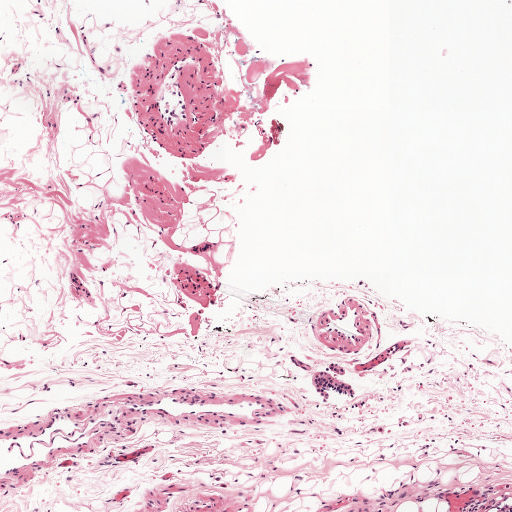
This is a crop of a whole-slide image: an H&E-stained breast-cancer sentinel lymph node section at roughly 5× magnification (the crop spans about 1 mm).
Tumour region outline (a closed clockwise path, crop pixels): (334, 362), (344, 366), (345, 375), (341, 378), (350, 384), (356, 392), (356, 396), (351, 398), (331, 393), (329, 403), (323, 403), (318, 394), (311, 387), (311, 377), (313, 373), (324, 371), (329, 363).
The annotated tumour makes up under 5% of the crop.